Image:
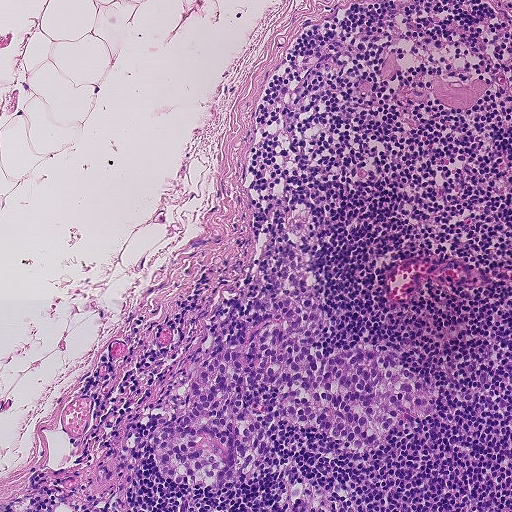
H&E-stained section of a sentinel lymph node (breast cancer), from a whole-slide image, viewed at about 10×: the field is about 0.46 mm across.
Question:
Is any metastatic breast cancer visible in this crop?
Answer:
Yes.
Metastatic tumour outline, simplified to 24 points and listed clockwise in crop pixels (x, y): (292, 243), (330, 282), (322, 301), (345, 312), (314, 345), (323, 355), (366, 342), (398, 350), (439, 390), (434, 412), (422, 431), (394, 426), (355, 454), (316, 427), (277, 421), (257, 476), (218, 490), (163, 479), (150, 440), (158, 417), (180, 420), (200, 368), (274, 319), (254, 300).
About 10% of this field is tumour.